Question: 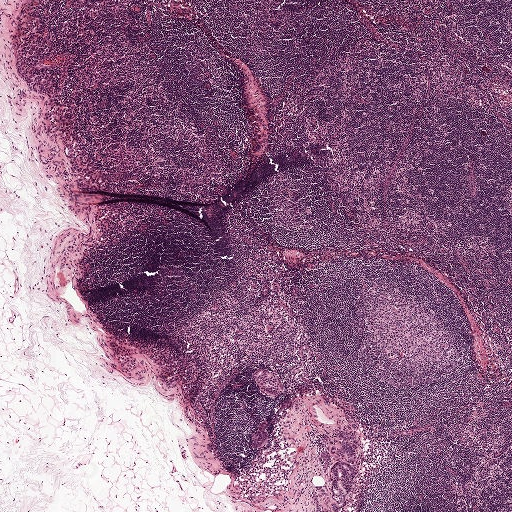
Lymph node section stained with H&E, from a whole-slide image of a breast-cancer sentinel node. Magnification about 2.5×, about 2.0 mm across the frame.
What fraction of the image area is metastatic tumour?

Choices:
 (A) about 50% or more
 (B) none: no tumour is outlined
 (C) about 25% to 45%
 (D) about 5% or less
 (E) about 10% to 20%

Answer: (D) about 5% or less
Under 5% of the field is tumour.
Three metastatic tumour regions, each outlined as a closed clockwise path in crop pixels (x, y), largest first: region 1: (352, 427), (361, 428), (361, 462), (347, 501), (346, 511), (314, 511), (313, 502), (309, 500), (312, 491), (322, 484), (330, 483), (328, 472), (319, 469), (315, 462), (316, 453), (326, 448), (340, 434); region 2: (259, 367), (278, 376), (283, 383), (282, 392), (275, 396), (260, 393), (252, 377), (252, 372); region 3: (264, 420), (266, 420), (269, 434), (269, 442), (266, 448), (261, 449), (257, 449), (254, 444), (250, 442), (252, 431).